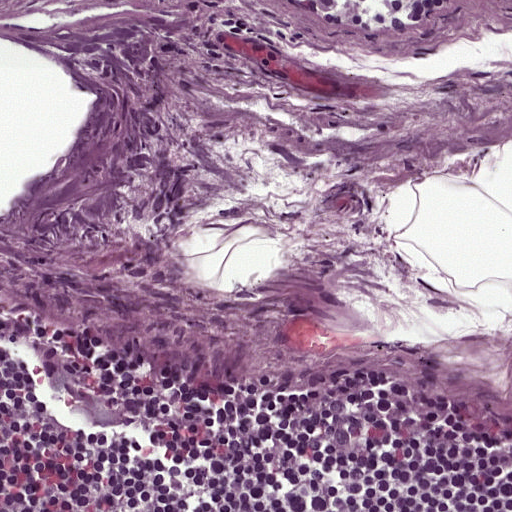
H&E-stained section of a sentinel lymph node (breast cancer), from a whole-slide image, viewed at about 20×: the field is about 0.25 mm across.
Question: Trace the edge of each tumour region in this crop, as (x, y) pixel points.
Answer: One metastatic tumour region; its boundary, reduced to 10 corners and listed clockwise: (50, 336), (84, 366), (99, 387), (124, 398), (139, 418), (122, 434), (97, 430), (72, 414), (35, 371), (28, 347).
Tumour covers under 5% of the frame.

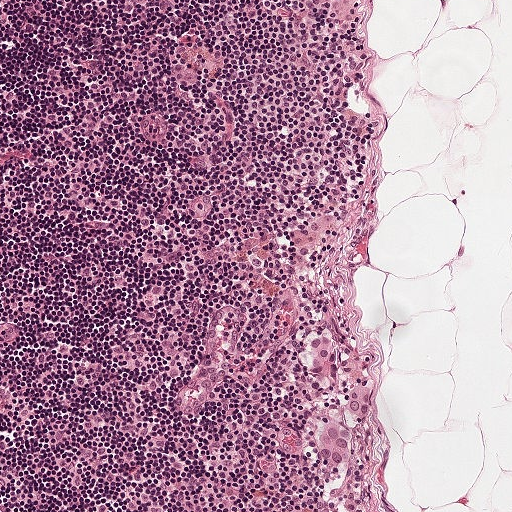
A 0.5-mm field of an H&E-stained sentinel lymph node from a breast-cancer patient (whole-slide image), shown at about 10×.
Question: Trace the edge of each tumour region in this crop, as (x, y) pixel points.
Answer: Two metastatic tumour regions, each outlined as a closed clockwise path in crop pixels (x, y), largest first: region 1: (336, 322), (339, 337), (338, 360), (343, 372), (374, 386), (375, 402), (370, 416), (362, 420), (349, 417), (344, 408), (342, 394), (336, 384), (328, 380), (308, 379), (297, 368), (296, 363), (304, 344), (314, 329), (323, 323); region 2: (341, 414), (354, 428), (356, 434), (356, 452), (352, 468), (334, 476), (316, 476), (308, 468), (304, 456), (304, 443), (309, 428), (315, 420), (322, 415).
Tumour covers under 5% of the frame.

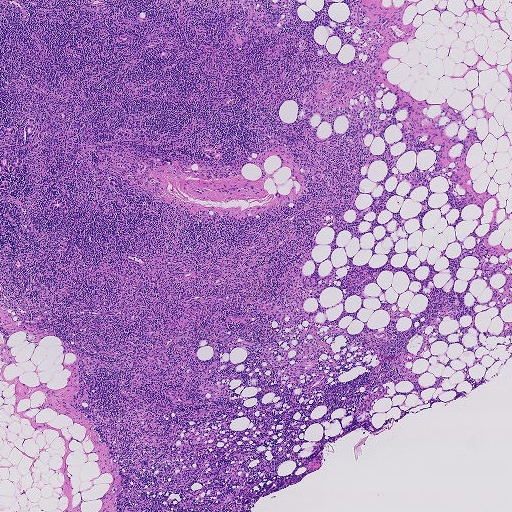
H&E-stained section of a sentinel lymph node (breast cancer), from a whole-slide image, viewed at about 2.5×: the field is about 1.9 mm across.
Question: Trace the edge of each tumour region in this crop, as (x, y) pixel points.
Answer: Boundaries of seven metastatic tumour regions, simplified and listed clockwise, largest first: region 1: (44, 104), (48, 105), (51, 111), (57, 113), (49, 133), (38, 139), (44, 143), (42, 146), (33, 151), (29, 151), (28, 148), (20, 150), (19, 147), (25, 140), (24, 129), (28, 120), (30, 117), (37, 120), (43, 116), (46, 118), (43, 124), (50, 122), (50, 118), (42, 107); region 2: (203, 142), (206, 142), (216, 146), (223, 145), (225, 156), (215, 161), (205, 160), (203, 157), (200, 145); region 3: (137, 127), (152, 136), (150, 139), (143, 141), (114, 137), (120, 129), (123, 128), (131, 130); region 4: (6, 152), (9, 154), (9, 160), (12, 160), (23, 155), (20, 166), (14, 168), (0, 175), (0, 159); region 5: (166, 48), (169, 49), (170, 52), (170, 56), (167, 58), (163, 58), (158, 55), (155, 51), (158, 49); region 6: (64, 200), (65, 204), (63, 207), (60, 208), (53, 208), (50, 206), (50, 204), (53, 201); region 7: (15, 126), (17, 132), (17, 135), (14, 136), (1, 130).
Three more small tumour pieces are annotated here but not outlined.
Tumour covers under 5% of the frame.

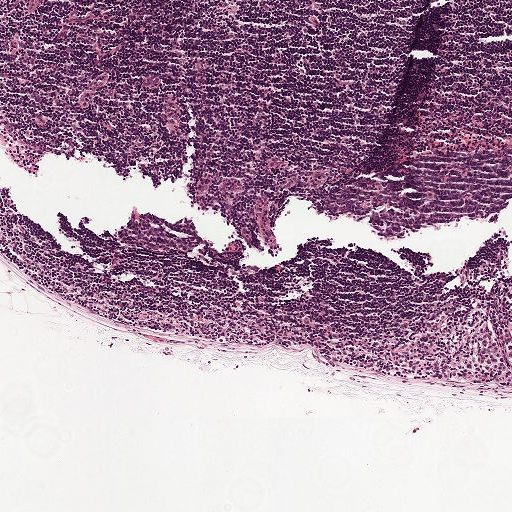
Lymph node section stained with H&E, from a whole-slide image of a breast-cancer sentinel node. Magnification about 5×, about 1 mm across the frame.
Question: Trace the edge of each tumour region in this crop, as (x, y) pixel points.
Answer: Tumour region outline (a closed clockwise path, crop pixels): (491, 304), (511, 315), (511, 388), (436, 384), (386, 373), (366, 366), (355, 352), (354, 339), (360, 333), (410, 322), (441, 308).
Tumour covers about 5% of the frame.